H&E-stained section of a sentinel lymph node (breast cancer), from a whole-slide image, viewed at about 2.5×: the field is about 2.0 mm across.
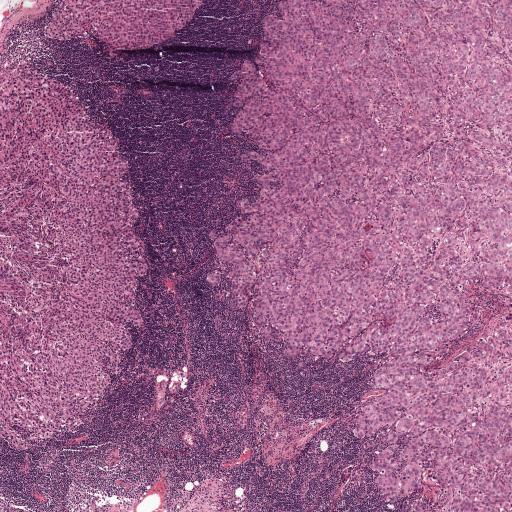
Question: Show where the tumour is in this image.
Answer: Three metastatic tumour regions, each outlined as a closed clockwise path in crop pixels (x, y), largest first: region 1: (511, 0), (511, 511), (407, 511), (417, 492), (385, 504), (352, 424), (359, 400), (387, 388), (365, 383), (382, 357), (290, 365), (213, 302), (225, 279), (203, 280), (210, 231), (268, 170), (234, 158), (260, 149), (229, 127), (227, 85), (278, 3); region 2: (23, 55), (63, 75), (77, 102), (118, 137), (156, 267), (138, 297), (148, 326), (142, 334), (134, 328), (98, 417), (34, 450), (2, 448), (0, 63); region 3: (55, 0), (206, 0), (200, 15), (170, 41), (153, 50), (134, 52), (114, 52), (87, 41), (48, 40), (42, 32).
About 65% of this field is tumour.